Question: 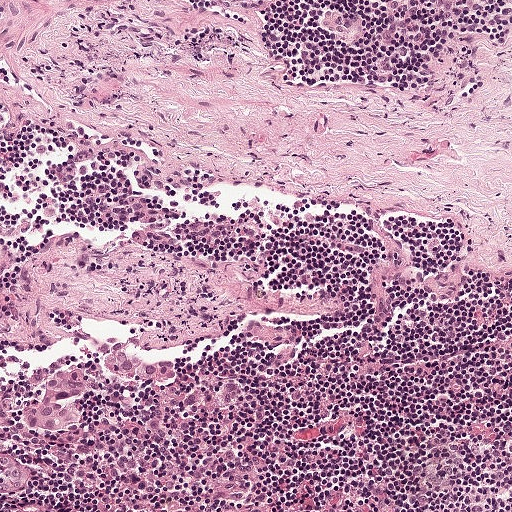
Lymph node section stained with H&E, from a whole-slide image of a breast-cancer sentinel node. Magnification about 10×, about 0.5 mm across the frame.
About how much of this crop is taken up by metastatic carcinoma?

Choices:
 (A) about 25% to 45%
 (B) about 50% or more
 (C) about 5% or less
 (D) about 10% to 20%
 (E) none: no tumour is outlined

Answer: (C) about 5% or less
Under 5% of the field is tumour.
Outlines of two tumour regions, largest first (closed clockwise paths, crop pixels): region 1: (67, 362), (83, 364), (87, 371), (86, 388), (75, 396), (76, 402), (87, 406), (86, 414), (75, 429), (64, 436), (34, 436), (19, 425), (22, 408), (32, 396), (42, 393), (44, 381), (51, 370); region 2: (112, 346), (118, 346), (142, 358), (166, 357), (180, 366), (178, 374), (170, 381), (154, 385), (124, 383), (100, 368), (98, 361), (104, 350).